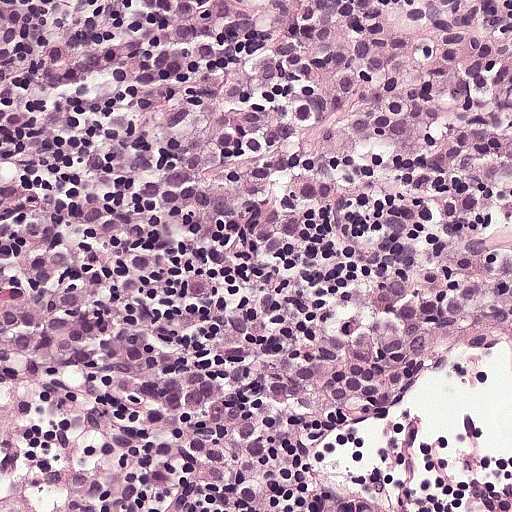
Lymph node section stained with H&E, from a whole-slide image of a breast-cancer sentinel node. Magnification about 20×, about 0.25 mm across the frame.
Question: Which parts of this field are metastatic tumour?
Answer: The outlined metastatic tumour's edge, as a closed clockwise path of 8 points: (511, 0), (511, 205), (304, 188), (193, 165), (164, 149), (146, 124), (143, 81), (243, 4).
Tumour covers about 25% of the frame.